Image:
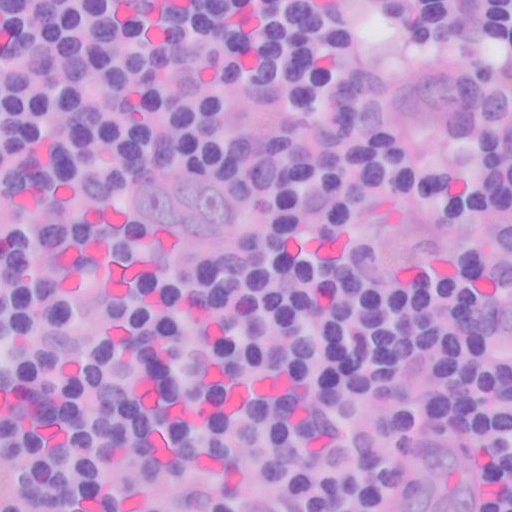
H&E-stained section of a sentinel lymph node (breast cancer), from a whole-slide image, viewed at about 40×: the field is about 0.13 mm across.
Question:
Show where the tumour is in this image.
Answer:
One metastatic tumour region; its boundary, reduced to 4 corners and listed clockwise: (511, 282), (511, 369), (488, 340), (490, 300).
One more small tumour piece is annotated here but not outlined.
Tumour covers about 5% of the frame.